Question: 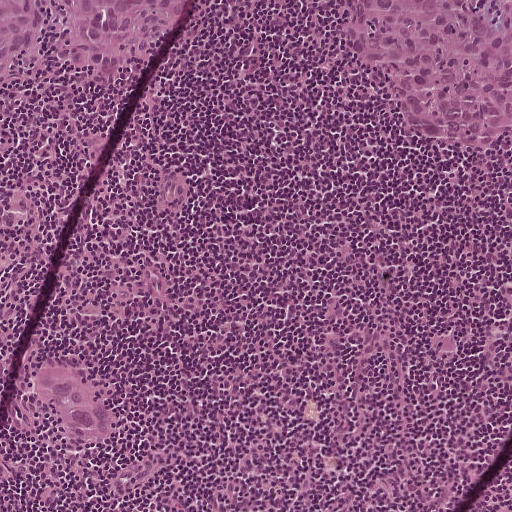
At roughly what magnification is this field shown?

Choices:
 (A) about 20×
 (B) about 10×
 (C) about 5×
 (D) about 2.5×
 (E) about 40×

Answer: (B) about 10×
H&E-stained section of a sentinel lymph node (breast cancer), from a whole-slide image, viewed at about 10×: the field is about 0.5 mm across.
Boundaries of four metastatic tumour regions, simplified and listed clockwise, largest first: region 1: (343, 0), (511, 0), (511, 139), (440, 157), (408, 148), (384, 124), (348, 65); region 2: (59, 0), (201, 0), (199, 27), (172, 50), (112, 84), (78, 83), (60, 54), (71, 21); region 3: (60, 357), (91, 379), (115, 419), (93, 451), (68, 443), (59, 417), (40, 406), (29, 376), (41, 363); region 4: (0, 0), (52, 0), (36, 67), (11, 90), (0, 90).
Tumour covers about 15% of the frame.